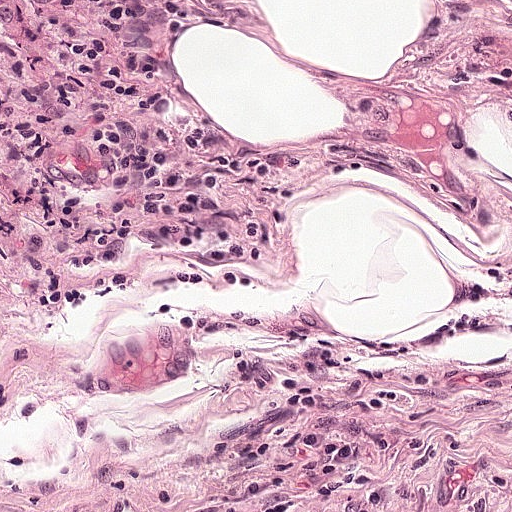
H&E-stained section of a sentinel lymph node (breast cancer), from a whole-slide image, viewed at about 20×: the field is about 0.25 mm across.
Metastatic tumour outline, simplified to 8 points and listed clockwise in crop pixels (x, y): (0, 0), (511, 0), (511, 154), (492, 154), (344, 256), (236, 310), (98, 364), (6, 384).
The annotated tumour makes up about 55% of the crop.